A 0.25-mm field of an H&E-stained sentinel lymph node from a breast-cancer patient (whole-slide image), shown at about 20×.
Question: 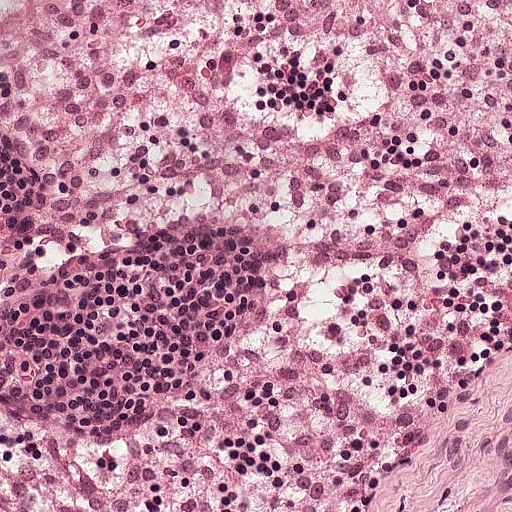
About how much of this crop is taken up by metastatic carcinoma?

Choices:
 (A) about 10% to 20%
 (B) none: no tumour is outlined
 (C) about 5% or less
 (D) about 50% or more
 (E) about 25% to 45%

Answer: (B) none: no tumour is outlined
No metastatic tumour is outlined in this field.